Question: 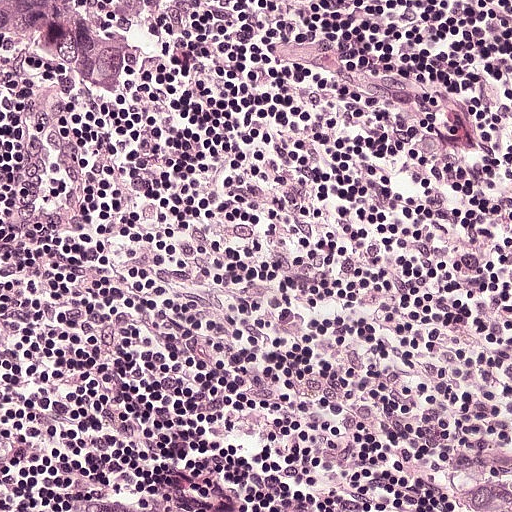
Which magnification is this H&E lymph node field most likely shown at?

Choices:
 (A) about 20×
 (B) about 5×
 (C) about 2.5×
 (D) about 10×
 (E) about 40×

Answer: (A) about 20×
Lymph node section stained with H&E, from a whole-slide image of a breast-cancer sentinel node. Magnification about 20×, about 0.25 mm across the frame.